Question: 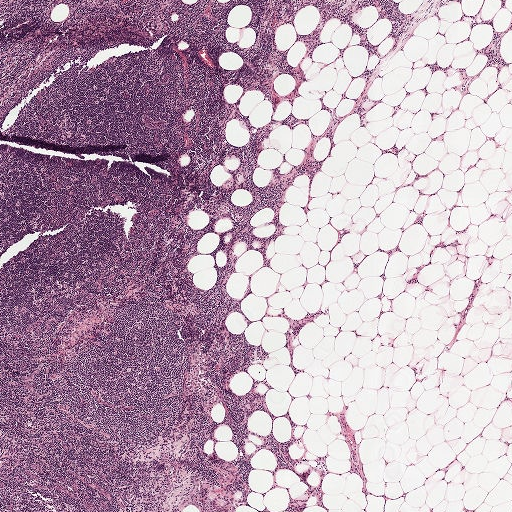
About what magnification does this crop show?

Choices:
 (A) about 5×
 (B) about 10×
 (C) about 2.5×
 (D) about 40×
 (E) about 20×

Answer: (C) about 2.5×
This is a crop of a whole-slide image: an H&E-stained breast-cancer sentinel lymph node section at roughly 2.5× magnification (the crop spans about 2.0 mm).